Question: 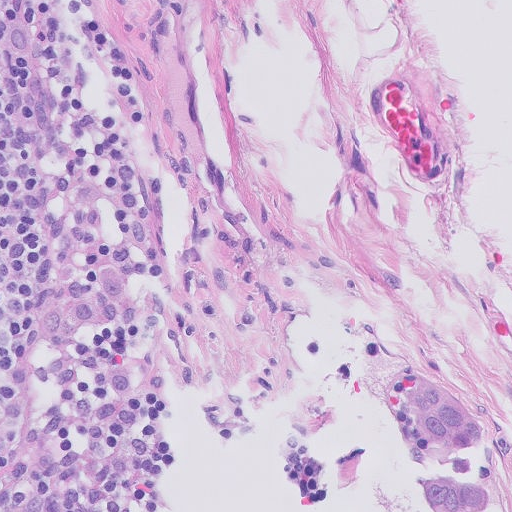
A 0.26-mm field of an H&E-stained sentinel lymph node from a breast-cancer patient (whole-slide image), shown at about 20×.
What fraction of the image area is metastatic tumour?

Choices:
 (A) none: no tumour is outlined
 (B) about 50% or more
 (C) about 5% or less
 (D) about 25% to 45%
 (E) about 10% to 20%

Answer: (C) about 5% or less
Under 5% of the field is tumour.
Outlines of two tumour regions, largest first (closed clockwise paths, crop pixels): region 1: (415, 374), (428, 378), (456, 398), (465, 410), (484, 437), (470, 454), (470, 471), (457, 475), (447, 454), (433, 453), (404, 406), (398, 392), (400, 378); region 2: (440, 478), (468, 483), (480, 482), (490, 489), (489, 504), (480, 511), (428, 511), (428, 505), (420, 492), (426, 480).
Question: 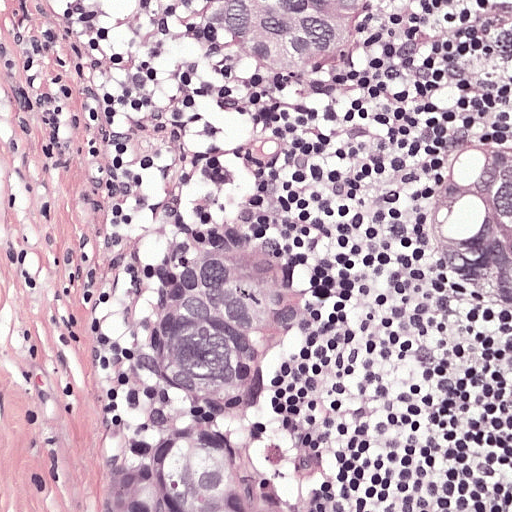
This is a crop of a whole-slide image: an H&E-stained breast-cancer sentinel lymph node section at roughly 20× magnification (the crop spans about 0.25 mm).
What fraction of the image area is metastatic tumour?

Choices:
 (A) about 5% or less
 (B) none: no tumour is outlined
 (C) about 10% to 20%
 (D) about 50% or more
 (E) about 25% to 45%

Answer: (E) about 25% to 45%
About 30% of the field is tumour.
Three metastatic tumour regions, each outlined as a closed clockwise path in crop pixels (x, y), largest first: region 1: (208, 228), (270, 228), (306, 251), (325, 276), (325, 302), (289, 368), (285, 396), (322, 439), (329, 511), (125, 511), (132, 462), (174, 432), (178, 408), (126, 404), (115, 378), (132, 358), (154, 268), (174, 242); region 2: (466, 128), (511, 129), (511, 316), (491, 316), (462, 305), (444, 288), (414, 232), (411, 198), (444, 137); region 3: (200, 0), (374, 0), (369, 30), (352, 55), (329, 71), (304, 75), (226, 71), (196, 48), (186, 21).
Question: 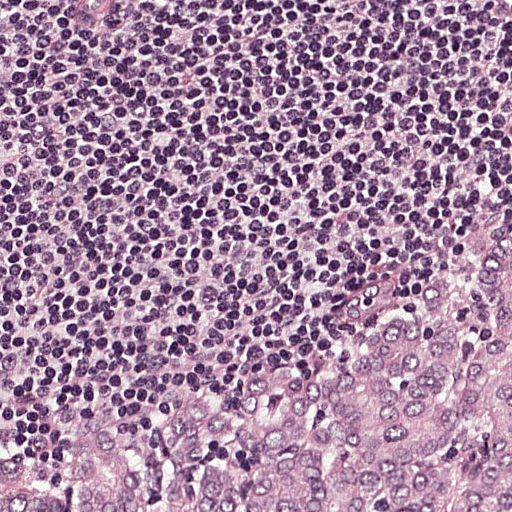
Lymph node section stained with H&E, from a whole-slide image of a breast-cancer sentinel node. Magnification about 20×, about 0.25 mm across the frame.
What fraction of the image area is metastatic tumour?

Choices:
 (A) about 10% to 20%
 (B) about 5% or less
 (C) none: no tumour is outlined
 (D) about 25% to 45%
 (E) about 50% or more

Answer: (D) about 25% to 45%
About 30% of the field is tumour.
Metastatic tumour outline, simplified to 6 points and listed clockwise in crop pixels (x, y): (511, 216), (511, 511), (0, 511), (0, 487), (60, 434), (342, 336).
Question: 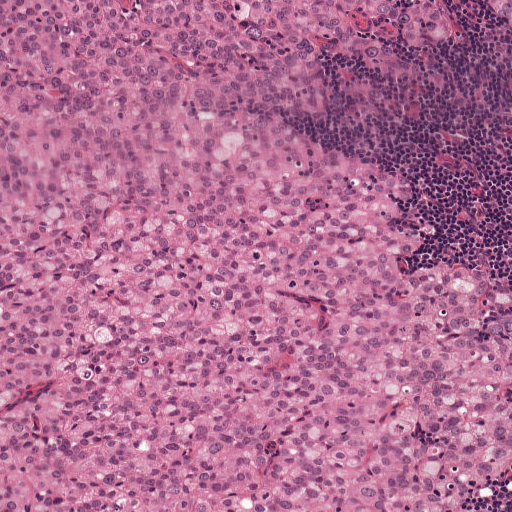
A 0.5-mm field of an H&E-stained sentinel lymph node from a breast-cancer patient (whole-slide image), shown at about 10×.
What fraction of the image area is metastatic tumour?

Choices:
 (A) about 5% or less
 (B) about 25% to 45%
 (C) none: no tumour is outlined
 (D) about 10% to 20%
 (E) about 50% or more

Answer: (E) about 50% or more
About 90% of the field is tumour.
Tumour region outline (a closed clockwise path, crop pixels): (0, 0), (511, 0), (511, 34), (489, 14), (472, 62), (440, 100), (392, 92), (340, 62), (331, 128), (406, 165), (461, 247), (505, 269), (511, 511), (0, 511).